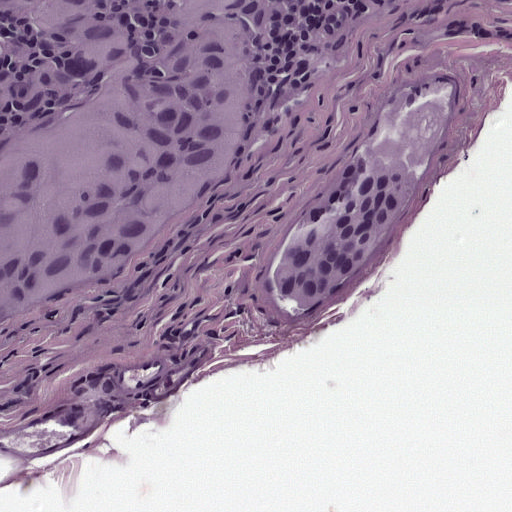
Lymph node section stained with H&E, from a whole-slide image of a breast-cancer sentinel node. Magnification about 20×, about 0.25 mm across the frame.
Boundaries of three metastatic tumour regions, simplified and listed clockwise, largest first: region 1: (0, 0), (294, 0), (237, 144), (158, 244), (112, 290), (0, 331); region 2: (378, 150), (414, 158), (419, 184), (354, 291), (329, 311), (285, 320), (268, 300), (266, 278), (286, 220), (332, 178), (350, 154); region 3: (106, 359), (128, 374), (139, 390), (128, 414), (105, 436), (71, 438), (55, 414), (60, 384), (80, 366).
The annotated tumour makes up about 35% of the crop.